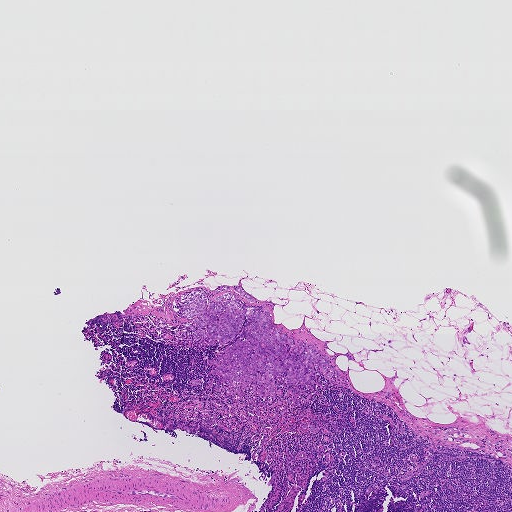
H&E-stained section of a sentinel lymph node (breast cancer), from a whole-slide image, viewed at about 2.5×: the field is about 1.9 mm across.
Outlines of four tumour regions, largest first (closed clockwise paths, crop pixels): region 1: (197, 289), (214, 301), (228, 292), (242, 306), (267, 307), (271, 324), (297, 347), (301, 341), (314, 343), (333, 355), (335, 368), (349, 386), (331, 383), (321, 371), (312, 388), (287, 385), (285, 372), (274, 378), (280, 396), (262, 398), (240, 386), (237, 392), (223, 377), (211, 374), (217, 366), (208, 362), (233, 341), (185, 344), (173, 332), (193, 318), (177, 315), (180, 296); region 2: (224, 285), (230, 286), (234, 285), (238, 286), (247, 293), (256, 298), (256, 300), (258, 300), (259, 301), (259, 303), (258, 303), (254, 303), (252, 303), (244, 296), (235, 291), (231, 290), (229, 291), (225, 290), (216, 294), (215, 293), (215, 291); region 3: (302, 423), (308, 423), (313, 426), (314, 427), (316, 428), (317, 427), (319, 427), (319, 429), (318, 431), (315, 432), (309, 431), (306, 428), (302, 427), (300, 426), (300, 424); region 4: (291, 387), (293, 389), (292, 392), (295, 392), (295, 394), (292, 396), (292, 398), (289, 403), (287, 403), (286, 401), (286, 399), (291, 395), (289, 389), (290, 388).
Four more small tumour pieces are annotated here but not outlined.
About 5% of this field is tumour.